Lymph node section stained with H&E, from a whole-slide image of a breast-cancer sentinel node. Magnification about 5×, about 1 mm across the frame.
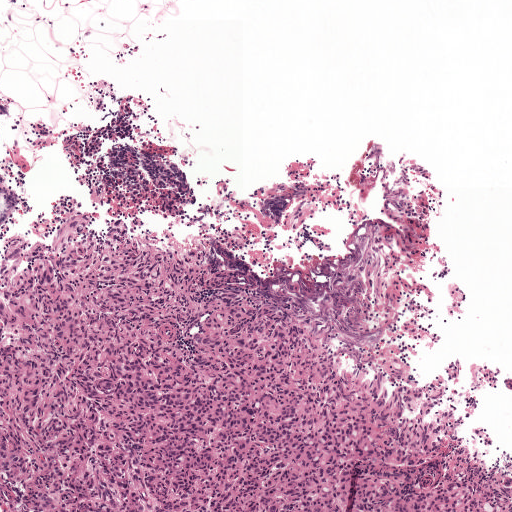
Question: Show where the tumour is in this image.
Answer: Tumour region outline (a closed clockwise path, crop pixels): (77, 198), (208, 253), (277, 311), (373, 359), (425, 372), (459, 356), (495, 364), (511, 376), (511, 396), (487, 404), (504, 435), (511, 511), (0, 511), (0, 241).
About 45% of the image area is annotated as tumour.